Question: 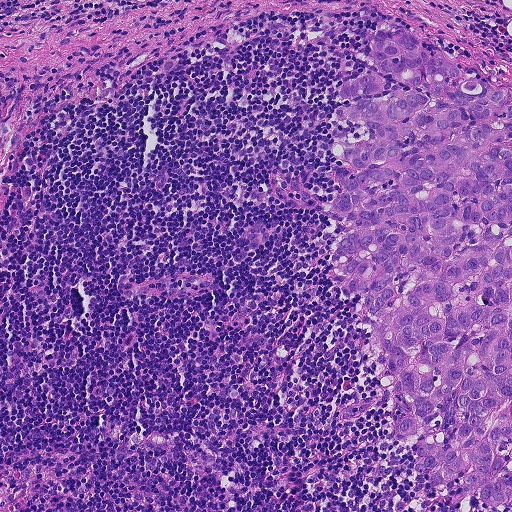
A 0.46-mm field of an H&E-stained sentinel lymph node from a breast-cancer patient (whole-slide image), shown at about 10×.
About how much of this crop is taken up by metastatic carcinoma?

Choices:
 (A) about 25% to 45%
 (B) about 10% to 20%
 (C) about 5% or less
 (D) none: no tumour is outlined
 (E) about 50% or more

Answer: (A) about 25% to 45%
About 25% of the field is tumour.
Metastatic tumour outline, simplified to 24 points and listed clockwise in crop pixels (x, y): (385, 24), (424, 32), (462, 68), (506, 85), (511, 511), (495, 511), (457, 493), (458, 482), (417, 480), (409, 462), (425, 430), (389, 426), (368, 314), (334, 272), (348, 218), (327, 206), (350, 171), (336, 144), (364, 130), (327, 116), (346, 102), (338, 84), (376, 72), (367, 34).